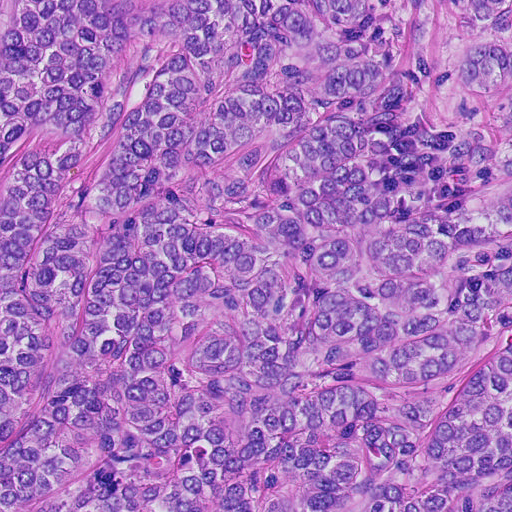
A 0.23-mm field of an H&E-stained sentinel lymph node from a breast-cancer patient (whole-slide image), shown at about 20×.
Metastatic tumour covers the whole field.
The annotated tumour makes up over 95% of the crop.